Lymph node section stained with H&E, from a whole-slide image of a breast-cancer sentinel node. Magnification about 5×, about 0.93 mm across the frame.
Image:
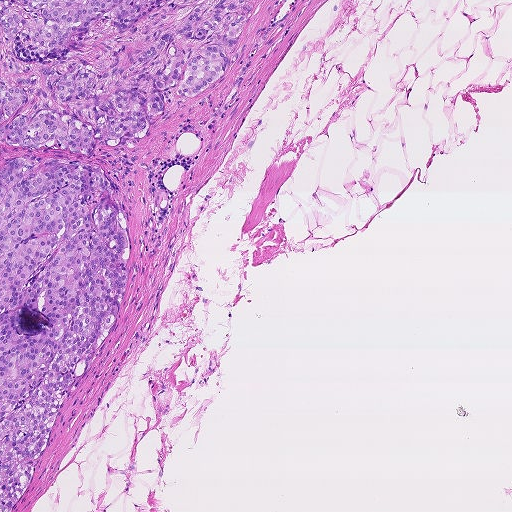
Question:
Which parts of this field are metastatic tumour? Answer with the outline of each region, in pixels.
Answer:
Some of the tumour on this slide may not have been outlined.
Outlines of two tumour regions, largest first (closed clockwise paths, crop pixels): region 1: (0, 155), (71, 159), (103, 170), (121, 198), (127, 280), (109, 334), (59, 408), (46, 449), (12, 510), (0, 511); region 2: (0, 0), (257, 0), (233, 65), (195, 96), (165, 92), (164, 116), (150, 122), (144, 137), (101, 141), (84, 156), (4, 141).
About 25% of the image area is annotated as tumour.